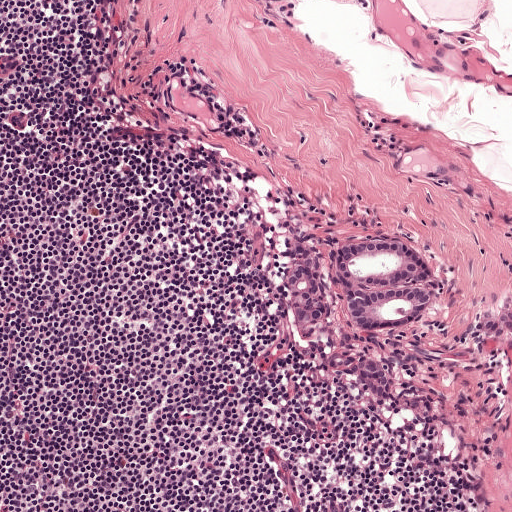
A 0.5-mm field of an H&E-stained sentinel lymph node from a breast-cancer patient (whole-slide image), shown at about 10×.
Four metastatic tumour regions, each outlined as a closed clockwise path in crop pixels (x, y), largest first: region 1: (392, 235), (422, 248), (436, 264), (445, 282), (440, 303), (427, 320), (407, 328), (363, 333), (354, 331), (341, 314), (329, 250), (348, 242); region 2: (298, 242), (316, 250), (331, 294), (330, 310), (305, 327), (294, 317), (288, 287), (288, 272); region 3: (335, 352), (357, 358), (354, 363), (363, 362), (375, 364), (384, 372), (390, 390), (387, 400), (374, 397), (355, 380), (350, 366), (353, 364), (338, 369), (329, 366), (327, 358); region 4: (511, 311), (511, 335), (492, 337), (473, 329), (476, 322), (492, 319), (502, 312).
The annotated tumour makes up about 5% of the crop.